H&E-stained section of a sentinel lymph node (breast cancer), from a whole-slide image, viewed at about 10×: the field is about 0.51 mm across.
Question: 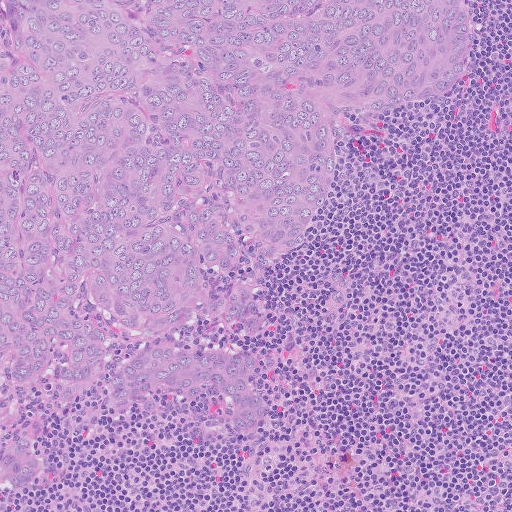
What fraction of the image area is metastatic tumour?

Choices:
 (A) none: no tumour is outlined
 (B) about 10% to 20%
 (C) about 25% to 45%
 (D) about 5% or less
 (E) about 50% or more

Answer: (E) about 50% or more
About 55% of the field is tumour.
Tumour region outline (a closed clockwise path, crop pixels): (0, 0), (471, 0), (483, 36), (471, 76), (352, 130), (324, 210), (272, 282), (268, 338), (184, 331), (265, 358), (264, 421), (250, 437), (140, 426), (80, 397), (59, 400), (45, 418), (42, 482), (24, 494), (5, 484).